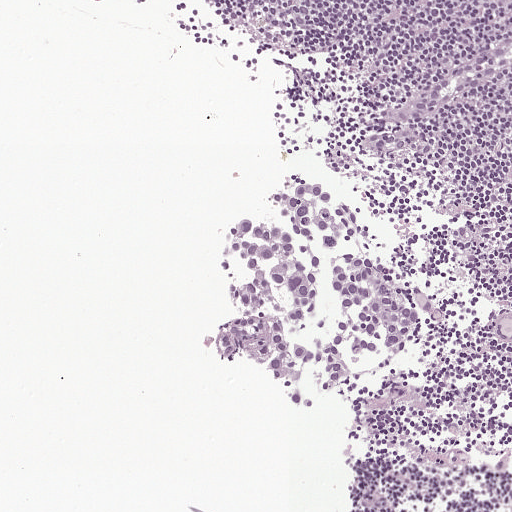
Lymph node section stained with H&E, from a whole-slide image of a breast-cancer sentinel node. Magnification about 10×, about 0.5 mm across the frame.
Question: Which parts of this field are metastatic tumour? Answer with the outline of each region, in pixels.
Answer: Tumour region outline (a closed clockwise path, crop pixels): (298, 179), (336, 196), (418, 314), (419, 338), (391, 373), (316, 412), (274, 401), (258, 387), (250, 365), (208, 356), (219, 314), (218, 246), (227, 225), (264, 206), (274, 188).
The annotated tumour makes up about 15% of the crop.